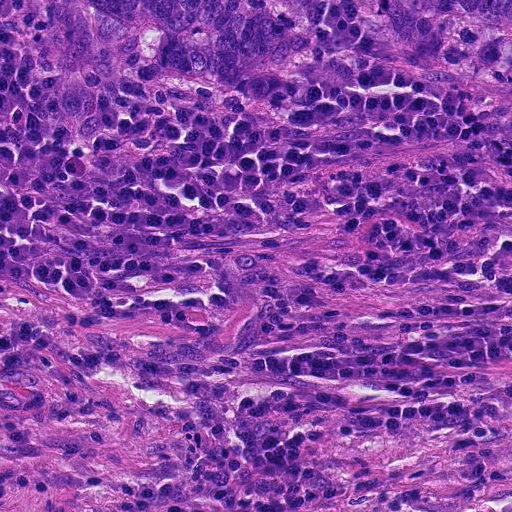
Lymph node section stained with H&E, from a whole-slide image of a breast-cancer sentinel node. Magnification about 20×, about 0.23 mm across the frame.
Question: Which parts of this field are metastatic tumour?
Answer: Metastatic tumour outline, simplified to 7 points and listed clockwise in crop pixels (x, y): (0, 0), (511, 0), (511, 83), (456, 111), (130, 104), (76, 140), (0, 45).
The annotated tumour makes up about 20% of the crop.